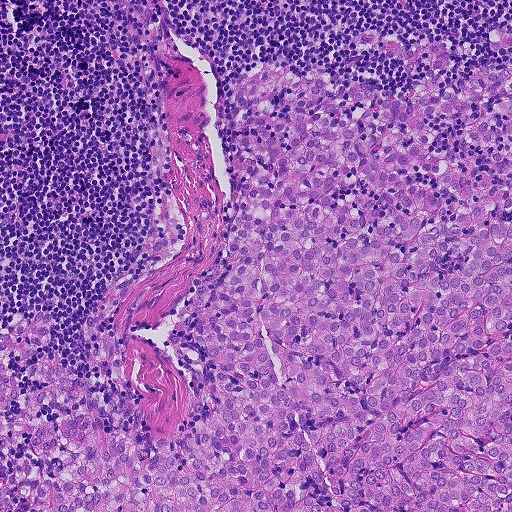
Lymph node section stained with H&E, from a whole-slide image of a breast-cancer sentinel node. Magnification about 10×, about 0.46 mm across the frame.
The outlined metastatic tumour's edge, as a closed clockwise path of 22 points: (402, 42), (448, 46), (438, 89), (508, 68), (511, 511), (0, 511), (0, 485), (63, 459), (26, 423), (0, 439), (1, 328), (51, 315), (6, 361), (19, 394), (62, 363), (153, 456), (206, 424), (194, 285), (226, 247), (248, 72), (413, 100), (434, 82).
The annotated tumour makes up about 55% of the crop.